Question: 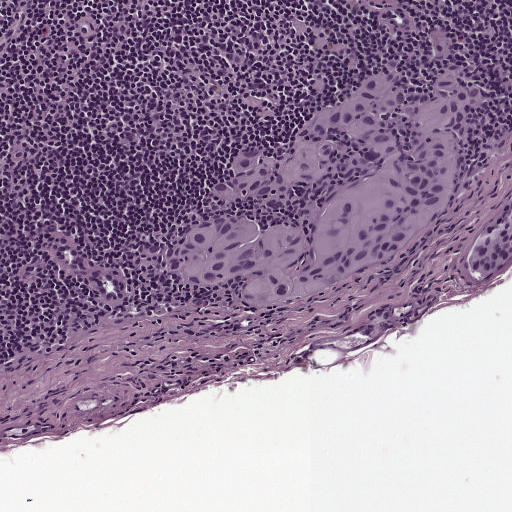
Lymph node section stained with H&E, from a whole-slide image of a breast-cancer sentinel node. Magnification about 10×, about 0.5 mm across the frame.
Estimate the proportion of this field that is metastatic tumour.

Choices:
 (A) about 10% to 20%
 (B) about 25% to 45%
 (C) about 50% or more
 (D) none: no tumour is outlined
 (E) about 5% or less

Answer: (A) about 10% to 20%
About 20% of the field is tumour.
Three metastatic tumour regions, each outlined as a closed clockwise path in crop pixels (x, y), largest first: region 1: (440, 24), (457, 40), (461, 69), (491, 98), (450, 194), (388, 267), (263, 310), (248, 308), (232, 284), (186, 288), (136, 255), (136, 240), (148, 234), (263, 203), (199, 207), (194, 193), (237, 146), (268, 151), (374, 67), (391, 68), (416, 92), (435, 71), (426, 30); region 2: (511, 199), (511, 263), (496, 278), (474, 282), (466, 272), (465, 262), (475, 232), (498, 212), (507, 200); region 3: (385, 302), (396, 310), (401, 318), (396, 330), (384, 340), (368, 341), (360, 329), (362, 314), (372, 305).